Question: 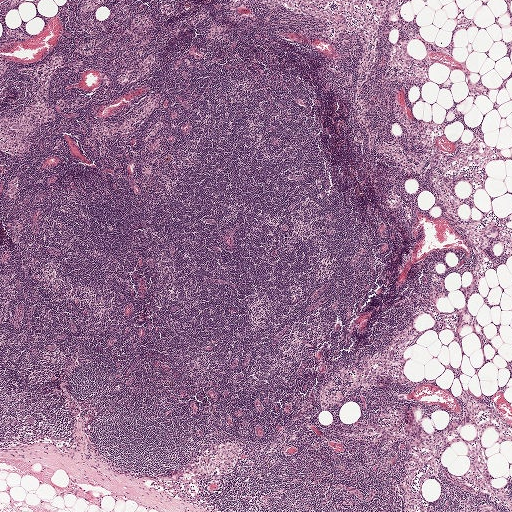
Which magnification is this H&E lymph node field most likely shown at?

Choices:
 (A) about 2.5×
 (B) about 20×
 (C) about 40×
 (D) about 5×
 (E) about 10×

Answer: (A) about 2.5×
Lymph node section stained with H&E, from a whole-slide image of a breast-cancer sentinel node. Magnification about 2.5×, about 2.0 mm across the frame.